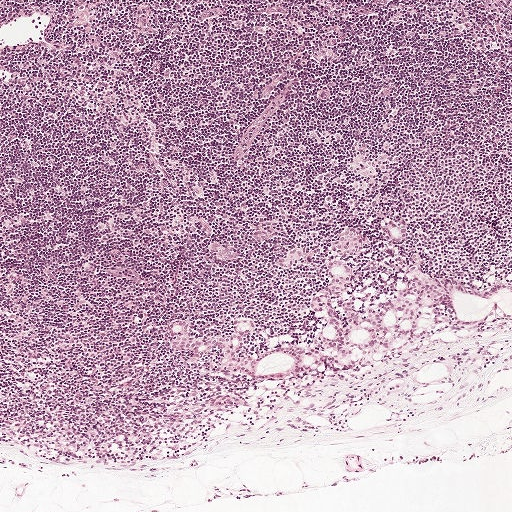
A 1-mm field of an H&E-stained sentinel lymph node from a breast-cancer patient (whole-slide image), shown at about 5×.
Question: Which parts of this field are metastatic tumour?
Answer: Outlines of four tumour regions, largest first (closed clockwise paths, crop pixels): region 1: (411, 252), (417, 269), (469, 288), (511, 284), (511, 319), (494, 309), (460, 324), (433, 304), (437, 323), (425, 336), (325, 376), (256, 381), (223, 370), (215, 346), (198, 357), (171, 350), (165, 327), (175, 319), (194, 336), (225, 335), (231, 320), (251, 319), (239, 359), (307, 347), (327, 313), (304, 303), (326, 281), (327, 259), (351, 270), (344, 289), (328, 295), (342, 316), (343, 300), (360, 317), (391, 296); region 2: (342, 226), (345, 226), (356, 232), (361, 245), (359, 250), (343, 259), (329, 250), (328, 246); region 3: (388, 220), (402, 224), (403, 227), (403, 239), (400, 243), (391, 243), (384, 235), (384, 222); region 4: (287, 248), (297, 248), (300, 256), (289, 268), (281, 269), (275, 264), (275, 258), (282, 255).
The annotated tumour makes up about 5% of the crop.